This is a crop of a whole-slide image: an H&E-stained breast-cancer sentinel lymph node section at roughly 20× magnification (the crop spans about 0.23 mm).
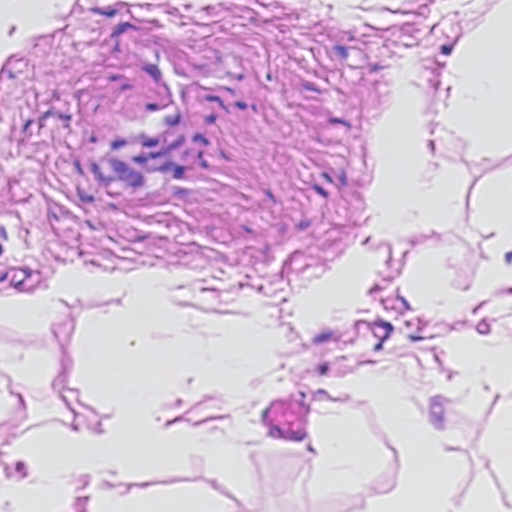
Question: Is there metastatic carcinoma in this field?
Answer: No. No metastatic tumour is outlined in this field.